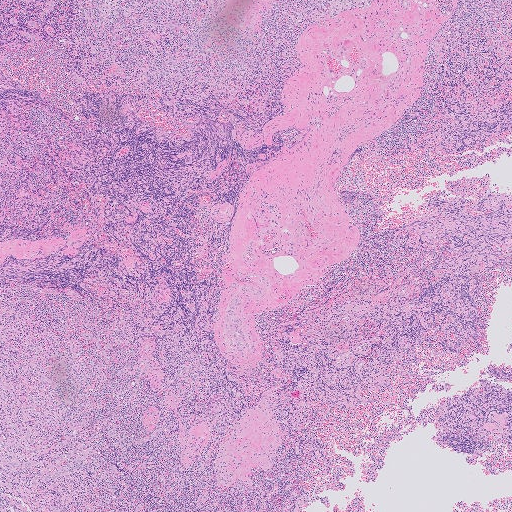
H&E-stained section of a sentinel lymph node (breast cancer), from a whole-slide image, viewed at about 2.5×: the field is about 2.0 mm across.